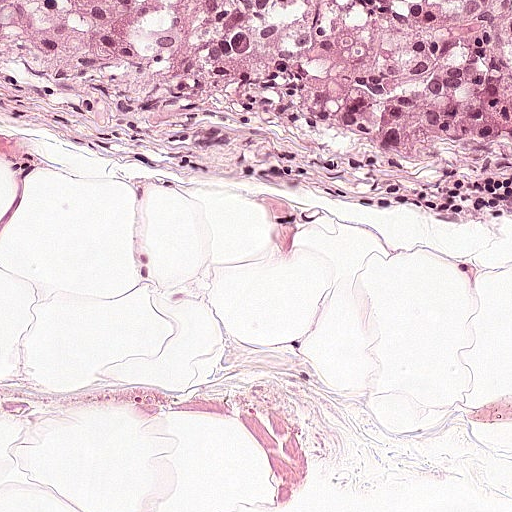
This is a crop of a whole-slide image: an H&E-stained breast-cancer sentinel lymph node section at roughly 20× magnification (the crop spans about 0.25 mm).
This field holds annotated metastatic tumour.
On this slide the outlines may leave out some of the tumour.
Metastatic tumour outline, simplified to 8 points and listed clockwise in crop pixels (x, y): (0, 0), (511, 0), (511, 150), (274, 90), (214, 106), (101, 102), (40, 84), (1, 59).
The annotated tumour makes up about 20% of the crop.